H&E-stained section of a sentinel lymph node (breast cancer), from a whole-slide image, viewed at about 10×: the field is about 0.5 mm across.
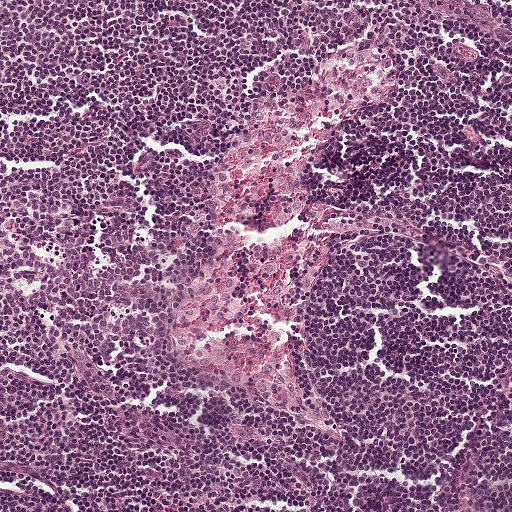
Question: Does this lymph node field contain metastatic tumour?
Answer: No, this field holds no outlined metastasis.